This is a crop of a whole-slide image: an H&E-stained breast-cancer sentinel lymph node section at roughly 20× magnification (the crop spans about 0.25 mm).
Question: 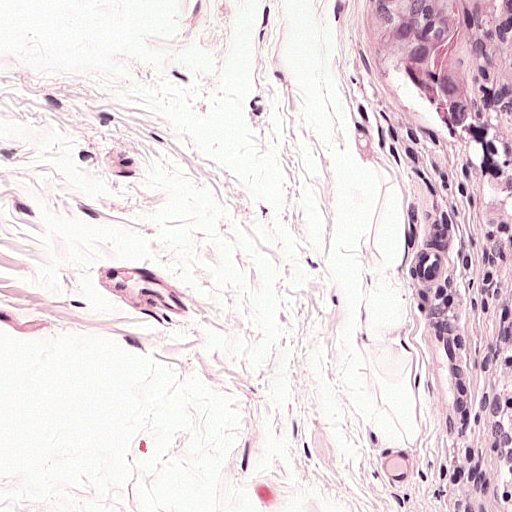
Estimate the proportion of this field that is metastatic tumour.

Choices:
 (A) about 50% or more
 (B) about 10% to 20%
 (C) none: no tumour is outlined
 (D) about 5% or less
 (E) about 25% to 45%

Answer: (D) about 5% or less
About 5% of the field is tumour.
One metastatic tumour region; its boundary, reduced to 10 corners and listed clockwise: (358, 0), (462, 0), (465, 24), (460, 56), (473, 84), (477, 114), (453, 129), (384, 72), (366, 48), (354, 22).